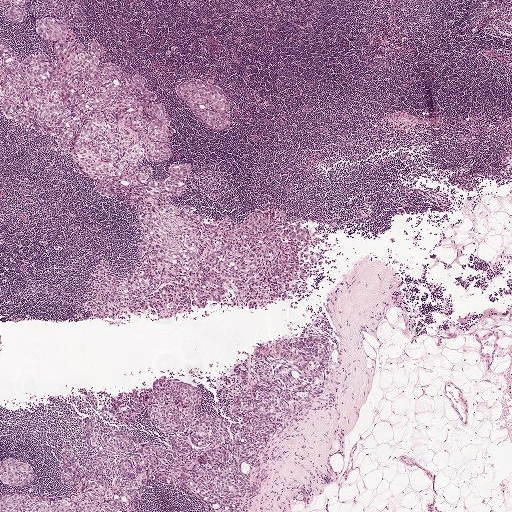
This is a crop of a whole-slide image: an H&E-stained breast-cancer sentinel lymph node section at roughly 2.5× magnification (the crop spans about 2.0 mm).
Outlines of five tumour regions, largest first (closed clockwise paths, crop pixels): region 1: (34, 23), (88, 24), (80, 41), (146, 78), (173, 122), (171, 160), (148, 162), (160, 182), (191, 166), (171, 204), (212, 224), (282, 212), (328, 241), (329, 263), (293, 304), (93, 317), (93, 269), (131, 275), (140, 215), (0, 113), (0, 42), (57, 64), (56, 45); region 2: (327, 321), (334, 349), (327, 390), (312, 401), (301, 395), (259, 463), (241, 466), (250, 487), (242, 511), (207, 511), (194, 493), (168, 482), (147, 489), (141, 511), (0, 511), (0, 497), (75, 491), (60, 482), (60, 453), (72, 443), (79, 469), (83, 457), (96, 454), (80, 436), (88, 417), (99, 428), (166, 444), (170, 436), (146, 406), (131, 429), (107, 412), (117, 395), (163, 377), (198, 389), (203, 403), (195, 413), (230, 423), (223, 385), (253, 347), (302, 338); region 3: (202, 80), (219, 86), (232, 107), (230, 112), (227, 113), (232, 122), (232, 128), (222, 132), (215, 132), (199, 123), (185, 102), (176, 95), (176, 85), (184, 82); region 4: (9, 459), (26, 464), (35, 472), (36, 478), (33, 483), (22, 488), (7, 487), (0, 480), (2, 461); region 5: (0, 0), (27, 0), (28, 20), (24, 24), (12, 23), (6, 17), (6, 13), (12, 8), (9, 2), (6, 6), (0, 6).
About 25% of this field is tumour.